Question: 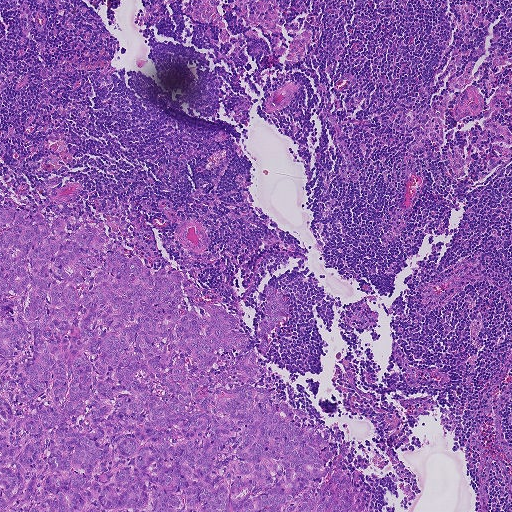
This is a crop of a whole-slide image: an H&E-stained breast-cancer sentinel lymph node section at roughly 5× magnification (the crop spans about 0.93 mm).
Roughly what share of this field is metastatic tumour?

Choices:
 (A) about 25% to 45%
 (B) about 10% to 20%
 (C) about 5% or less
 (D) none: no tumour is outlined
 (E) about 50% or more

Answer: (A) about 25% to 45%
About 30% of the field is tumour.
Tumour region outline (a closed clockwise path, crop pixels): (0, 193), (74, 223), (140, 213), (154, 234), (151, 270), (183, 271), (218, 292), (230, 314), (246, 311), (240, 331), (252, 350), (262, 291), (281, 290), (290, 312), (258, 358), (271, 388), (330, 428), (334, 453), (349, 439), (350, 474), (361, 472), (372, 495), (365, 511), (0, 511).